Image:
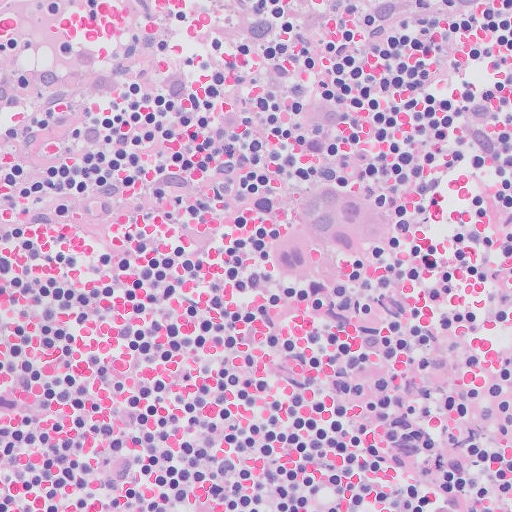
H&E-stained section of a sentinel lymph node (breast cancer), from a whole-slide image, viewed at about 20×: the field is about 0.26 mm across.
Question:
Trace the edge of each tumour region in this crop, as (x, y) pixel points.
Answer:
Metastatic tumour outline, simplified to 6 points and listed clockwise in crop pixels (x, y): (359, 180), (397, 220), (359, 261), (298, 278), (258, 247), (286, 188).
The annotated tumour makes up about 5% of the crop.